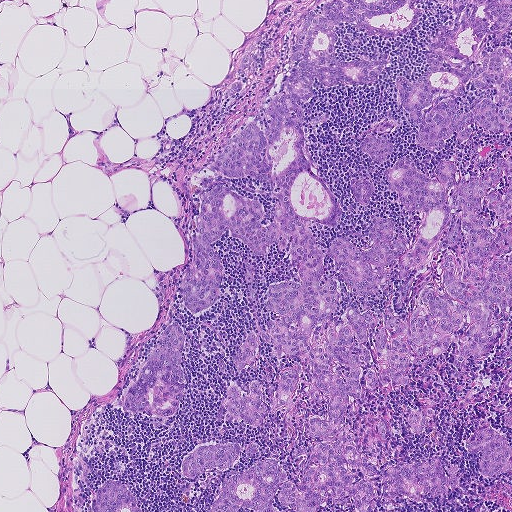
Lymph node section stained with H&E, from a whole-slide image of a breast-cancer sentinel node. Magnification about 5×, about 0.93 mm across the frame.
Question: Describe where the metastatic carcinoma lies in this crop.
Answer: Outlines of eight tumour regions, largest first (closed clockwise paths, crop pixels): region 1: (511, 0), (504, 41), (478, 38), (468, 27), (456, 43), (479, 62), (497, 50), (511, 52), (511, 127), (492, 133), (474, 122), (467, 140), (454, 132), (436, 151), (417, 148), (418, 124), (401, 106), (396, 81), (415, 82), (430, 65), (426, 45), (437, 26), (453, 26), (452, 1); region 2: (175, 320), (184, 339), (181, 362), (185, 376), (178, 405), (160, 427), (152, 427), (149, 420), (154, 415), (123, 411), (120, 404), (123, 396), (158, 343), (164, 329); region 3: (253, 380), (258, 381), (265, 408), (264, 424), (260, 428), (244, 424), (228, 422), (223, 412), (222, 418), (217, 420), (227, 384), (232, 382), (248, 394), (250, 384); region 4: (482, 425), (493, 429), (506, 439), (507, 445), (511, 446), (511, 472), (496, 476), (485, 476), (480, 472), (478, 466), (482, 456), (481, 450), (475, 454), (470, 453), (466, 449), (474, 432); region 5: (232, 441), (239, 443), (241, 450), (235, 464), (222, 471), (207, 470), (196, 479), (189, 479), (183, 474), (181, 466), (182, 458), (201, 444); region 6: (109, 479), (114, 479), (123, 484), (134, 496), (137, 506), (146, 511), (90, 511), (94, 495), (100, 485); region 7: (372, 134), (387, 138), (392, 148), (388, 158), (378, 163), (373, 161), (359, 150), (358, 144), (366, 136); region 8: (292, 368), (297, 377), (291, 392), (294, 408), (292, 412), (286, 413), (280, 405), (276, 395), (282, 371).
One more annotated tumour region covers about 25% of the frame and lies mostly in its right half.
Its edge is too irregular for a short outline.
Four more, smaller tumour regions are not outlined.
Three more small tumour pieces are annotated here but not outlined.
About 35% of the image area is annotated as tumour.